Image:
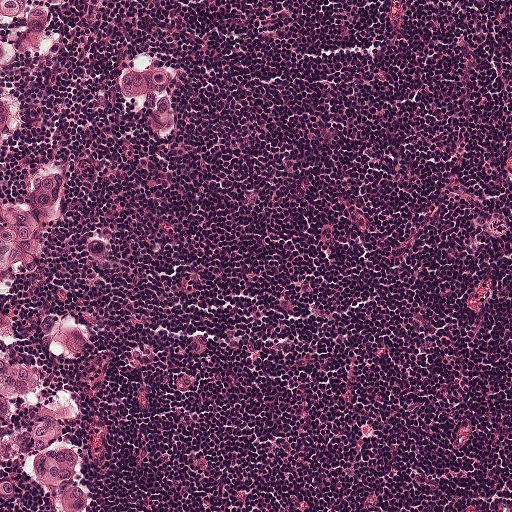
H&E-stained section of a sentinel lymph node (breast cancer), from a whole-slide image, viewed at about 10×: the field is about 0.5 mm across.
Question:
Which parts of this field are metastatic tumour?
Answer:
Four metastatic tumour regions, each outlined as a closed clockwise path in crop pixels (x, y), largest first: region 1: (0, 310), (73, 315), (90, 333), (92, 352), (65, 356), (24, 345), (14, 345), (11, 351), (44, 370), (54, 389), (74, 405), (73, 417), (59, 424), (59, 433), (76, 452), (82, 508), (50, 511), (33, 492), (25, 472), (16, 468), (14, 498), (0, 505); region 2: (59, 168), (56, 211), (42, 251), (24, 268), (2, 274), (0, 192), (21, 186), (28, 177), (38, 171); region 3: (0, 0), (57, 0), (57, 7), (38, 50), (16, 65), (12, 72), (10, 86), (16, 100), (16, 115), (12, 130), (2, 144), (1, 151); region 4: (148, 60), (166, 68), (175, 75), (178, 117), (168, 136), (154, 134), (140, 126), (136, 121), (128, 90), (115, 84), (115, 76), (118, 71), (124, 67), (147, 62).
Tumour covers about 10% of the frame.